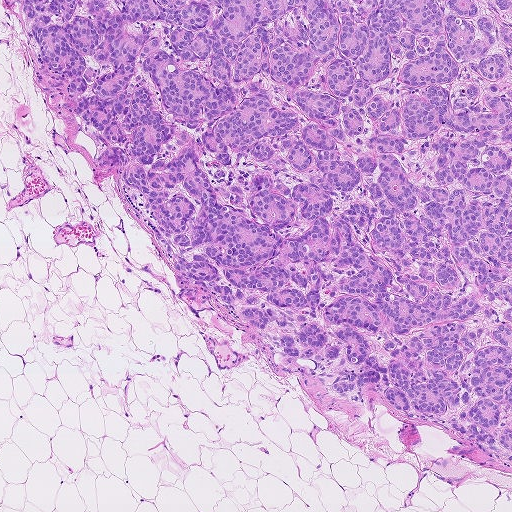
Lymph node section stained with H&E, from a whole-slide image of a breast-cancer sentinel node. Magnification about 5×, about 0.93 mm across the frame.
Tumour region outline (a closed clockwise path, crop pixels): (21, 0), (511, 0), (511, 463), (366, 389), (363, 401), (339, 398), (312, 360), (277, 352), (201, 283), (176, 284), (119, 170), (94, 165), (94, 140), (57, 108), (65, 84), (36, 60).
About 60% of this field is tumour.